A 2.0-mm field of an H&E-stained sentinel lymph node from a breast-cancer patient (whole-slide image), shown at about 2.5×.
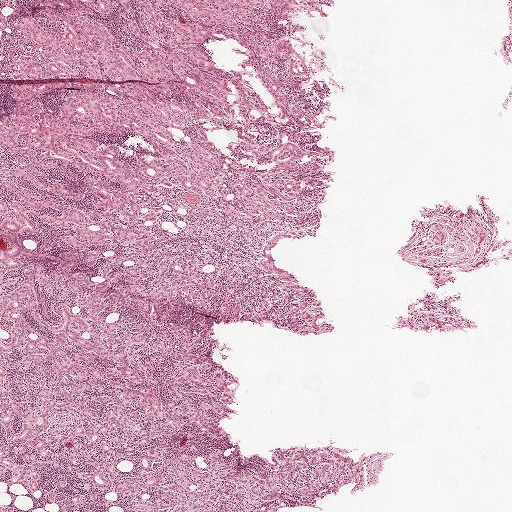
This field holds annotated metastatic tumour.
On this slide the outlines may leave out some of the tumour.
Tumour region outline (a closed clockwise path, crop pixels): (77, 91), (118, 96), (127, 103), (144, 100), (182, 114), (188, 123), (169, 127), (173, 137), (202, 144), (217, 158), (220, 166), (213, 172), (217, 185), (210, 192), (181, 188), (166, 175), (144, 176), (139, 152), (160, 154), (139, 134), (79, 137), (63, 133), (54, 122), (65, 100).
About 5% of the image area is annotated as tumour.